A 2.0-mm field of an H&E-stained sentinel lymph node from a breast-cancer patient (whole-slide image), shown at about 2.5×.
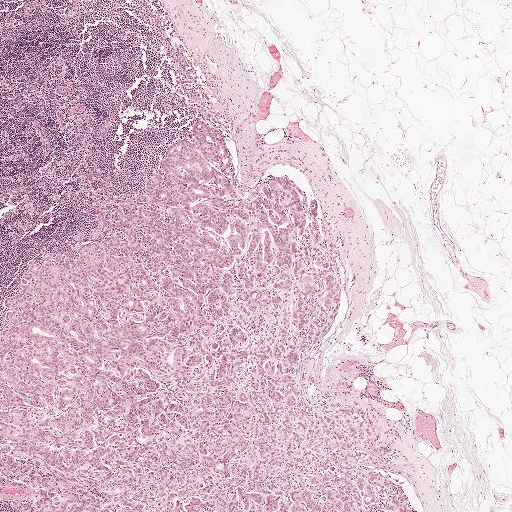
One metastatic tumour region; its boundary, reduced to 22 corners and listed clockwise: (202, 121), (239, 198), (280, 177), (317, 202), (340, 296), (300, 386), (357, 414), (352, 462), (399, 481), (413, 511), (25, 511), (37, 488), (0, 481), (0, 336), (27, 265), (49, 251), (78, 260), (69, 247), (90, 243), (72, 236), (133, 207), (164, 149).
About 40% of the image area is annotated as tumour.